Question: 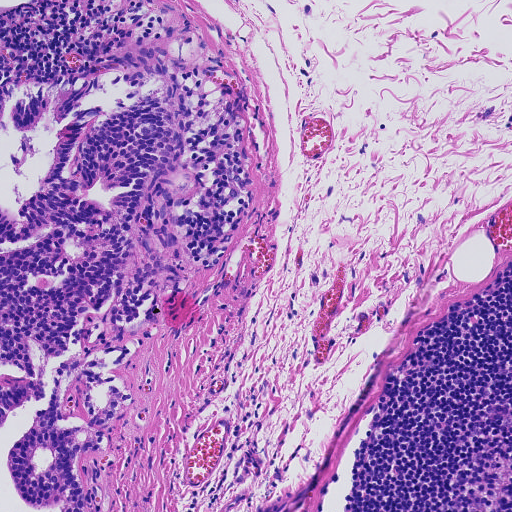
Lymph node section stained with H&E, from a whole-slide image of a breast-cancer sentinel node. Magnification about 10×, about 0.46 mm across the frame.
Estimate the proportion of this field that is metastatic tumour.

Choices:
 (A) about 25% to 45%
 (B) none: no tumour is outlined
 (C) about 10% to 20%
 (D) about 5% or less
 (E) about 50% or more

Answer: (A) about 25% to 45%
About 25% of the field is tumour.
Metastatic tumour outline, simplified to 19 points and listed clockwise in crop pixels (x, y): (176, 22), (168, 56), (199, 184), (183, 217), (189, 276), (177, 308), (109, 371), (129, 382), (132, 400), (107, 428), (108, 449), (78, 456), (85, 511), (0, 511), (0, 388), (27, 376), (4, 366), (0, 87), (75, 75).